This is a crop of a whole-slide image: an H&E-stained breast-cancer sentinel lymph node section at roughly 10× magnification (the crop spans about 0.5 mm).
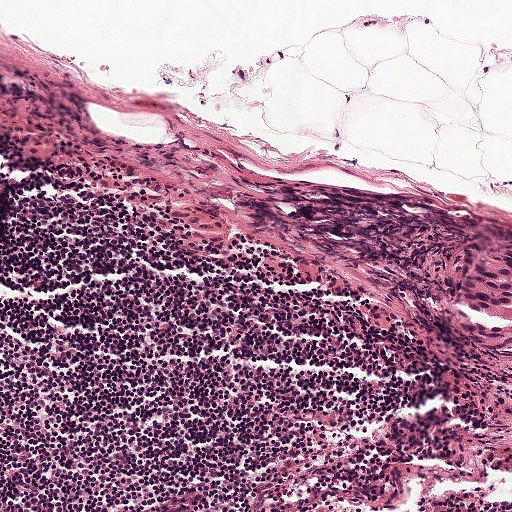
Question: Where is the metastatic tumour in this field?
Answer: The outlined metastatic tumour's edge, as a closed clockwise path of 8 points: (429, 220), (511, 220), (511, 358), (490, 337), (454, 314), (436, 261), (416, 247), (416, 232).
The annotated tumour makes up about 5% of the crop.